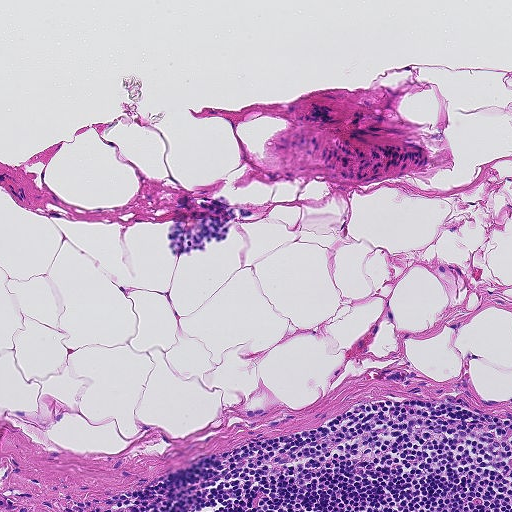
A 0.46-mm field of an H&E-stained sentinel lymph node from a breast-cancer patient (whole-slide image), shown at about 10×.
Question: Is there metastatic carcinoma in this field?
Answer: No, this field holds no outlined metastasis.